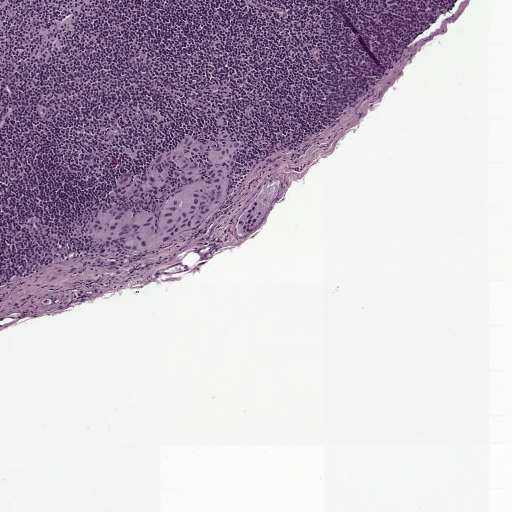
A 1-mm field of an H&E-stained sentinel lymph node from a breast-cancer patient (whole-slide image), shown at about 5×.
Question: Which parts of this field are metastatic tumour?
Answer: Boundaries of two metastatic tumour regions, simplified and listed clockwise, largest first: region 1: (227, 130), (231, 138), (244, 140), (234, 155), (236, 166), (231, 169), (226, 199), (206, 227), (175, 244), (141, 251), (119, 247), (119, 240), (108, 246), (75, 239), (68, 230), (90, 220), (120, 172), (132, 172), (132, 181), (142, 180), (153, 160), (192, 136), (215, 141); region 2: (274, 181), (277, 188), (267, 208), (264, 220), (247, 234), (235, 231), (236, 220), (260, 194), (266, 184).
Tumour covers about 5% of the frame.